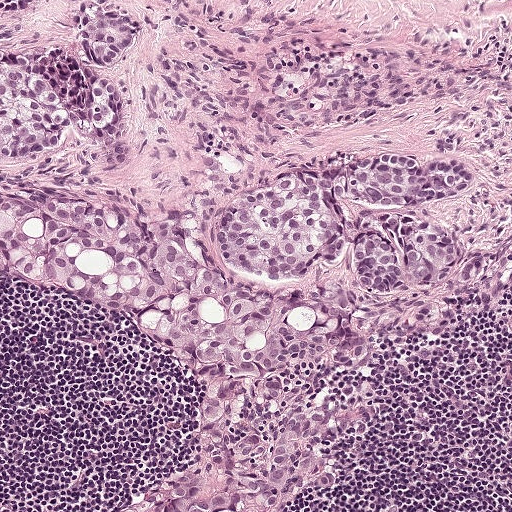
H&E-stained section of a sentinel lymph node (breast cancer), from a whole-slide image, viewed at about 10×: the field is about 0.5 mm across.
Outlines of three tumour regions, largest first (closed clockwise paths, crop pixels): region 1: (467, 162), (476, 184), (444, 208), (352, 204), (493, 259), (500, 306), (456, 296), (454, 333), (390, 336), (318, 396), (351, 430), (329, 447), (338, 491), (298, 511), (141, 511), (192, 460), (194, 388), (125, 314), (0, 278), (0, 187), (168, 226), (210, 268), (218, 216), (270, 183); region 2: (0, 50), (29, 58), (36, 74), (54, 86), (68, 112), (75, 113), (92, 103), (92, 90), (84, 72), (89, 67), (108, 76), (133, 102), (133, 125), (124, 136), (86, 138), (65, 128), (65, 143), (57, 153), (1, 167); region 3: (107, 0), (113, 4), (121, 17), (132, 23), (136, 35), (136, 52), (119, 62), (99, 64), (92, 62), (84, 49), (86, 3).
Tumour covers about 40% of the frame.